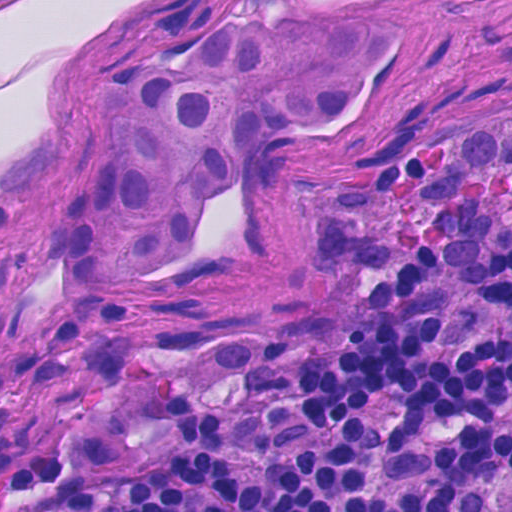
This is a crop of a whole-slide image: an H&E-stained breast-cancer sentinel lymph node section at roughly 40× magnification (the crop spans about 0.12 mm).
Question: Trace the edge of each tumour region in this crop, as (x, y) pixel points.
Answer: The outlined metastatic tumour's edge, as a closed clockwise path of 17 points: (308, 5), (412, 21), (401, 60), (373, 74), (358, 116), (329, 136), (294, 136), (261, 160), (188, 259), (93, 293), (54, 285), (41, 264), (38, 224), (86, 122), (89, 69), (197, 43), (221, 21).
About 20% of the image area is annotated as tumour.